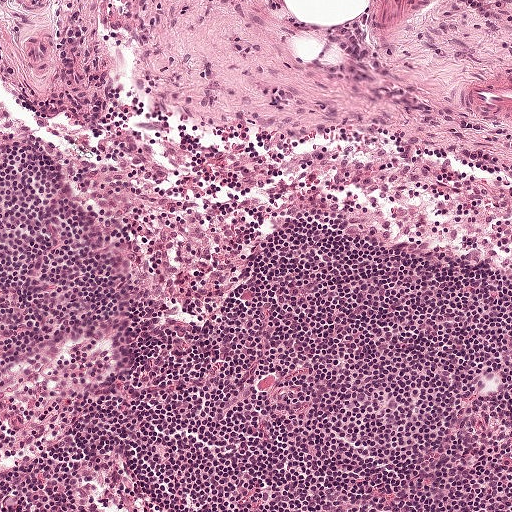
This is a crop of a whole-slide image: an H&E-stained breast-cancer sentinel lymph node section at roughly 10× magnification (the crop spans about 0.5 mm).
Question: Is there metastatic carcinoma in this field?
Answer: No. No metastatic tumour is outlined in this field.